Question: 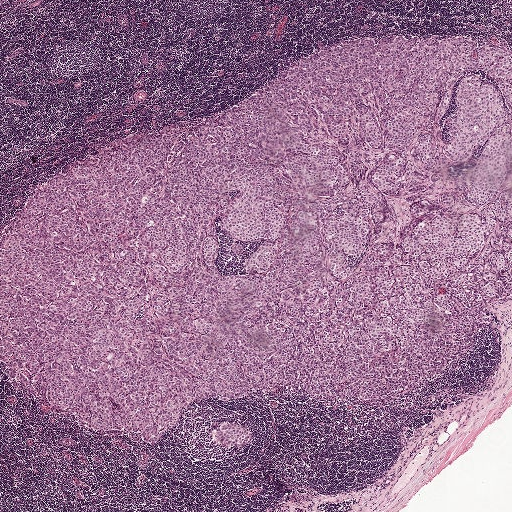
H&E-stained section of a sentinel lymph node (breast cancer), from a whole-slide image, viewed at about 2.5×: the field is about 2.0 mm across.
About how much of this crop is taken up by metastatic carcinoma?

Choices:
 (A) none: no tumour is outlined
 (B) about 10% to 20%
 (C) about 25% to 45%
 (D) about 5% or less
 (E) about 50% or more

Answer: (E) about 50% or more
About 60% of the field is tumour.
Two metastatic tumour regions, each outlined as a closed clockwise path in crop pixels (x, y), largest first: region 1: (413, 30), (504, 35), (511, 43), (511, 296), (489, 306), (459, 361), (382, 400), (289, 390), (201, 396), (159, 442), (89, 429), (15, 386), (0, 362), (8, 212), (107, 141), (209, 113), (339, 42); region 2: (225, 422), (236, 423), (248, 427), (250, 436), (247, 445), (222, 445), (215, 442), (212, 438), (214, 429).